Lymph node section stained with H&E, from a whole-slide image of a breast-cancer sentinel node. Magnification about 5×, about 1 mm across the frame.
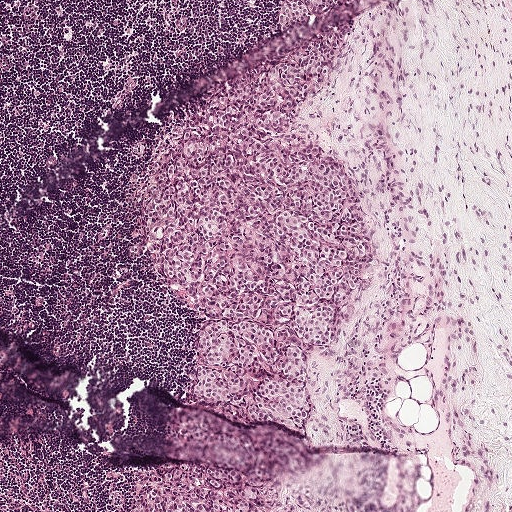
Outlines of three tumour regions, largest first (closed clockwise paths, crop pixels): region 1: (351, 22), (345, 60), (293, 123), (289, 138), (344, 162), (370, 218), (372, 260), (362, 303), (333, 340), (305, 354), (304, 433), (216, 414), (194, 397), (202, 315), (159, 280), (141, 224), (151, 161), (174, 147), (196, 102); region 2: (152, 465), (226, 470), (256, 482), (266, 511), (135, 511), (131, 499), (137, 473); region 3: (284, 0), (333, 0), (326, 7), (311, 11), (305, 20), (291, 29), (278, 31), (279, 12).
Tumour covers about 25% of the frame.